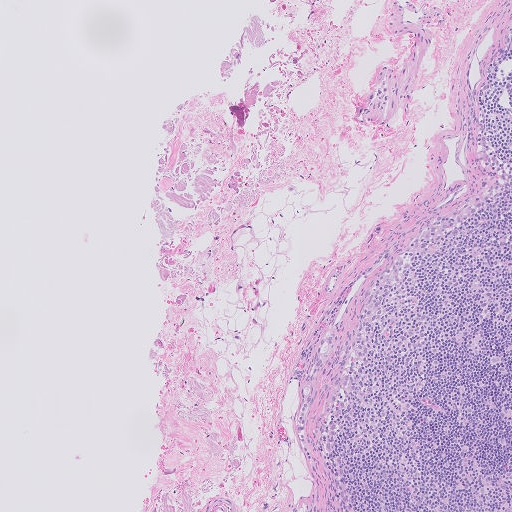
This is a crop of a whole-slide image: an H&E-stained breast-cancer sentinel lymph node section at roughly 5× magnification (the crop spans about 1.0 mm).
Metastatic tumour outline, simplified to 14 points and listed clockwise in crop pixels (x, y): (332, 328), (335, 329), (335, 346), (318, 374), (313, 402), (306, 416), (305, 432), (308, 449), (303, 451), (296, 431), (296, 415), (300, 404), (302, 383), (326, 331).
The annotated tumour makes up under 5% of the crop.